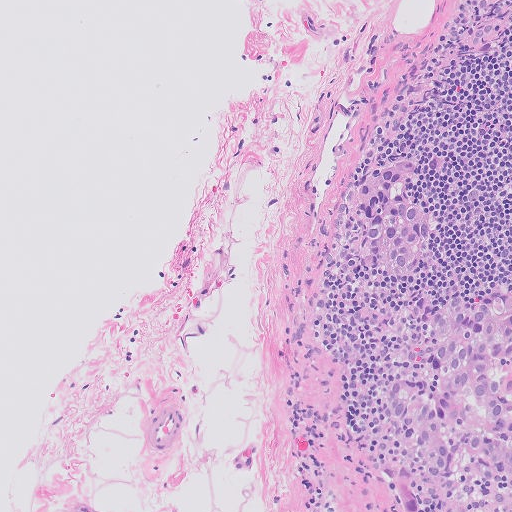
Lymph node section stained with H&E, from a whole-slide image of a breast-cancer sentinel node. Magnification about 10×, about 0.51 mm across the frame.
Boundaries of two metastatic tumour regions, simplified and listed clockwise, largest first: region 1: (511, 282), (511, 484), (471, 473), (438, 492), (427, 486), (418, 497), (420, 511), (397, 511), (386, 492), (393, 480), (418, 472), (385, 413), (386, 384), (425, 374), (428, 320), (444, 300), (458, 292); region 2: (397, 158), (412, 158), (420, 166), (408, 190), (431, 204), (433, 234), (430, 246), (413, 270), (402, 278), (388, 278), (376, 272), (364, 264), (354, 250), (354, 236), (340, 212), (340, 198), (359, 173), (371, 165).
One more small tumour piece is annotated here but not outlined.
The annotated tumour makes up about 10% of the crop.